Question: 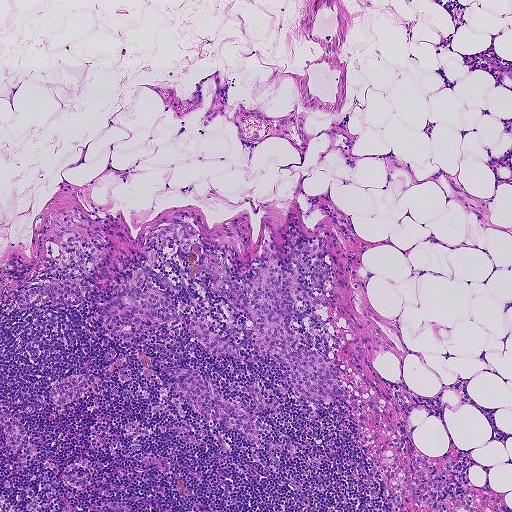
This is a crop of a whole-slide image: an H&E-stained breast-cancer sentinel lymph node section at roughly 5× magnification (the crop spans about 0.93 mm).
Estimate the proportion of this field that is metastatic tumour.

Choices:
 (A) about 5% or less
 (B) about 25% to 45%
 (C) about 50% or more
 (D) about 10% to 20%
 (E) none: no tumour is outlined

Answer: (A) about 5% or less
About 5% of the field is tumour.
Outlines of seven tumour regions, largest first (closed clockwise paths, crop pixels): region 1: (270, 262), (291, 264), (302, 288), (312, 298), (322, 299), (318, 307), (306, 300), (295, 301), (292, 328), (311, 333), (311, 348), (338, 368), (342, 396), (326, 405), (310, 404), (294, 395), (290, 368), (254, 350), (248, 319), (215, 295), (216, 284), (224, 278), (241, 284), (254, 281); region 2: (197, 367), (202, 376), (216, 381), (216, 390), (224, 401), (231, 403), (233, 397), (239, 398), (249, 408), (256, 408), (251, 396), (235, 390), (234, 387), (246, 389), (252, 386), (258, 389), (265, 407), (254, 415), (264, 417), (262, 422), (271, 427), (256, 434), (263, 448), (253, 451), (248, 440), (237, 431), (219, 421), (213, 426), (207, 426), (186, 401), (180, 404), (179, 396), (173, 396), (171, 390), (178, 368), (182, 372); region 3: (141, 270), (143, 280), (140, 290), (143, 294), (153, 292), (160, 295), (173, 305), (178, 317), (168, 322), (156, 318), (152, 321), (144, 319), (135, 337), (130, 340), (115, 336), (97, 320), (103, 305), (114, 299), (121, 285), (131, 281); region 4: (56, 283), (68, 286), (74, 283), (78, 286), (82, 300), (80, 304), (70, 306), (54, 303), (47, 297), (27, 310), (18, 308), (16, 299), (23, 292), (35, 286); region 5: (202, 308), (206, 312), (207, 320), (212, 324), (209, 329), (210, 335), (222, 337), (237, 348), (241, 357), (239, 358), (227, 355), (218, 356), (185, 329), (186, 326), (199, 318), (201, 312), (199, 310); region 6: (87, 374), (100, 379), (65, 404), (60, 404), (52, 400), (50, 395), (53, 386), (68, 376); region 7: (0, 410), (21, 422), (25, 434), (18, 451), (13, 452), (5, 439), (4, 425), (0, 424).